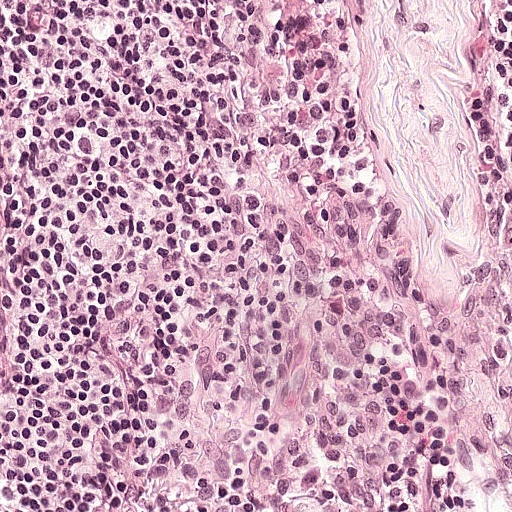
This is a crop of a whole-slide image: an H&E-stained breast-cancer sentinel lymph node section at roughly 20× magnification (the crop spans about 0.25 mm).